Question: 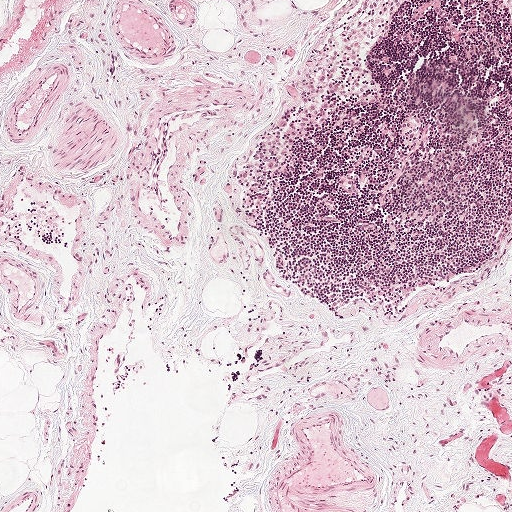
About what magnification does this crop show?

Choices:
 (A) about 5×
 (B) about 10×
 (C) about 2.5×
 (D) about 40×
 (E) about 20×

Answer: (A) about 5×
This is a crop of a whole-slide image: an H&E-stained breast-cancer sentinel lymph node section at roughly 5× magnification (the crop spans about 1 mm).